Question: 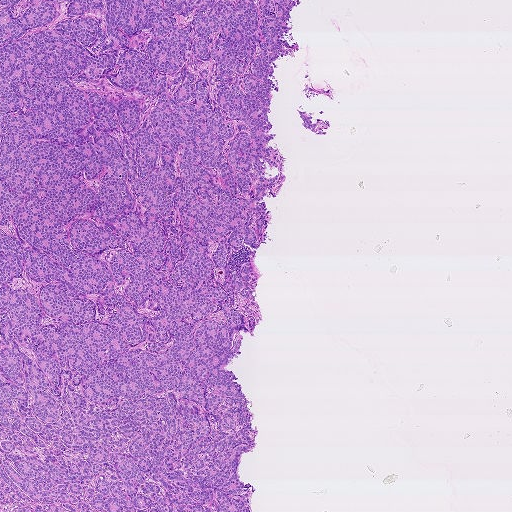
H&E-stained section of a sentinel lymph node (breast cancer), from a whole-slide image, viewed at about 2.5×: the field is about 1.9 mm across.
Estimate the proportion of this field that is metastatic tumour.

Choices:
 (A) about 10% to 20%
 (B) none: no tumour is outlined
 (C) about 5% or less
 (D) about 25% to 45%
 (E) about 50% or more

Answer: (E) about 50% or more
About 50% of the field is tumour.
Outlines of two tumour regions, largest first (closed clockwise paths, crop pixels): region 1: (0, 0), (300, 2), (289, 12), (295, 58), (273, 62), (268, 133), (276, 134), (267, 145), (286, 158), (286, 180), (263, 197), (272, 240), (254, 262), (263, 321), (252, 336), (240, 330), (239, 357), (224, 367), (258, 428), (239, 469), (256, 490), (251, 508), (0, 511); region 2: (296, 109), (302, 111), (314, 111), (313, 116), (313, 122), (320, 119), (326, 119), (330, 122), (328, 128), (322, 130), (327, 134), (321, 135), (315, 134), (300, 123), (303, 122).
Question: 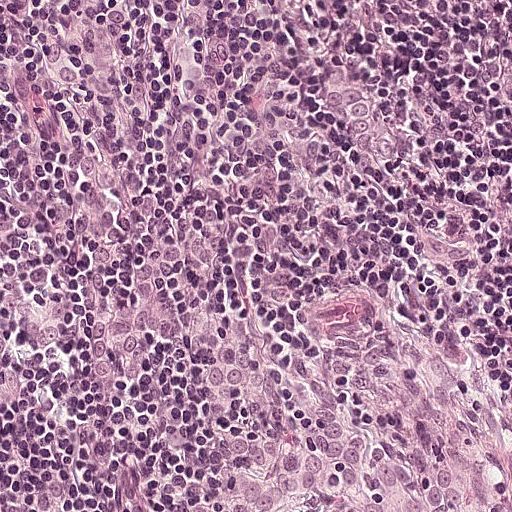
H&E-stained section of a sentinel lymph node (breast cancer), from a whole-slide image, viewed at about 20×: the field is about 0.25 mm across.
Estimate the proportion of this field that is metastatic tumour.

Choices:
 (A) none: no tumour is outlined
 (B) about 50% or more
 (C) about 25% to 45%
 (D) about 10% to 20%
 (E) about 5% or less

Answer: (D) about 10% to 20%
About 10% of the field is tumour.
Tumour region outline (a closed clockwise path, crop pixels): (246, 356), (282, 360), (286, 372), (367, 410), (402, 449), (438, 457), (501, 511), (202, 511), (232, 494), (240, 476), (238, 412), (212, 391), (212, 380), (216, 368).
Question: 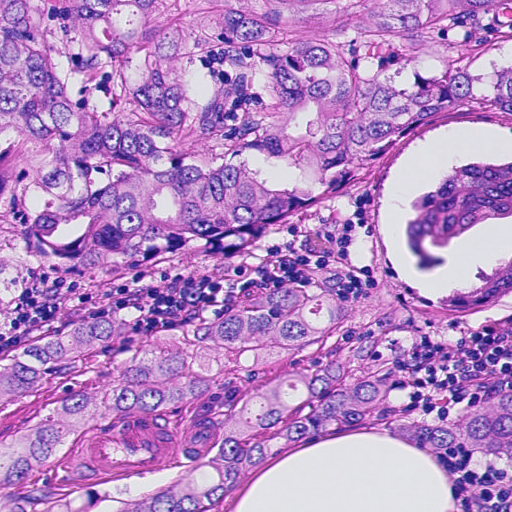
This is a crop of a whole-slide image: an H&E-stained breast-cancer sentinel lymph node section at roughly 20× magnification (the crop spans about 0.23 mm).
Estimate the proportion of this field that is metastatic tumour.

Choices:
 (A) about 25% to 45%
 (B) about 5% or less
 (C) about 50% or more
 (D) none: no tumour is outlined
 (E) about 10% to 20%

Answer: (C) about 50% or more
About 80% of the field is tumour.
Metastatic tumour outline, simplified to 18 points and listed clockwise in crop pixels (x, y): (0, 0), (511, 0), (511, 113), (460, 104), (399, 143), (370, 235), (391, 281), (434, 307), (439, 328), (404, 387), (415, 406), (511, 397), (511, 452), (414, 452), (364, 432), (283, 460), (232, 506), (0, 511).
Question: 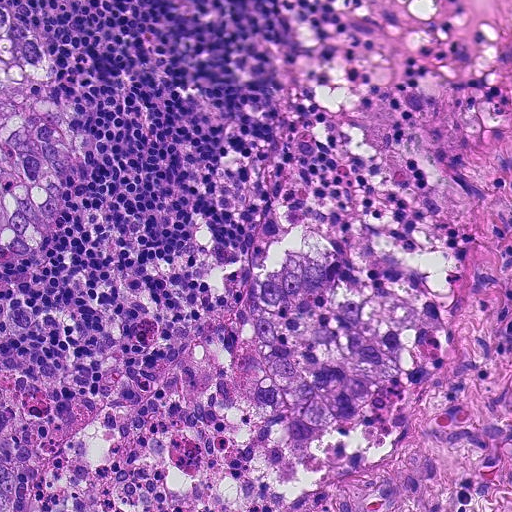
This is a crop of a whole-slide image: an H&E-stained breast-cancer sentinel lymph node section at roughly 20× magnification (the crop spans about 0.23 mm).
Estimate the proportion of this field that is metastatic tumour.

Choices:
 (A) about 25% to 45%
 (B) about 10% to 20%
 (C) about 5% or less
 (D) none: no tumour is outlined
 (E) about 50% or more

Answer: (E) about 50% or more
About 55% of the field is tumour.
Boundaries of two metastatic tumour regions, simplified and listed clockwise, largest first: region 1: (293, 0), (494, 0), (511, 130), (486, 178), (458, 352), (392, 458), (282, 511), (0, 511), (0, 371), (104, 396), (127, 387), (224, 304), (260, 238), (298, 205), (445, 252), (470, 246), (338, 166), (316, 156), (290, 162), (276, 142), (280, 80), (308, 8); region 2: (0, 6), (38, 29), (48, 46), (73, 142), (70, 181), (58, 199), (60, 218), (38, 252), (20, 262), (0, 263).